A 2.0-mm field of an H&E-stained sentinel lymph node from a breast-cancer patient (whole-slide image), shown at about 2.5×.
Question: 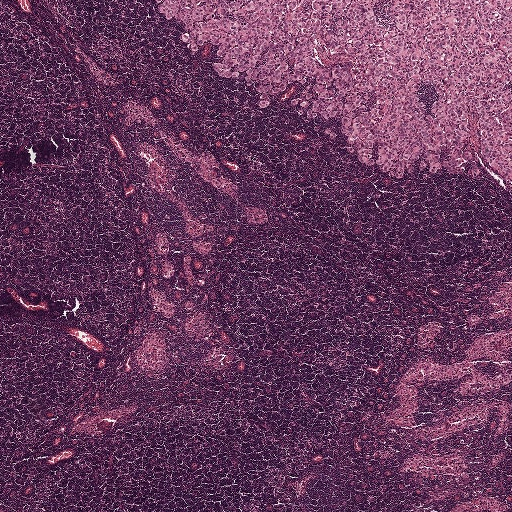
What fraction of the image area is metastatic tumour?

Choices:
 (A) none: no tumour is outlined
 (B) about 5% or less
 (C) about 50% or more
 (D) about 10% to 20%
 (E) about 25% to 45%

Answer: (D) about 10% to 20%
About 20% of the field is tumour.
Tumour region outline (a closed clockwise path, crop pixels): (511, 0), (511, 194), (466, 176), (446, 184), (375, 175), (344, 152), (341, 124), (298, 123), (286, 114), (295, 88), (258, 113), (252, 90), (213, 79), (184, 53), (150, 1).